Image:
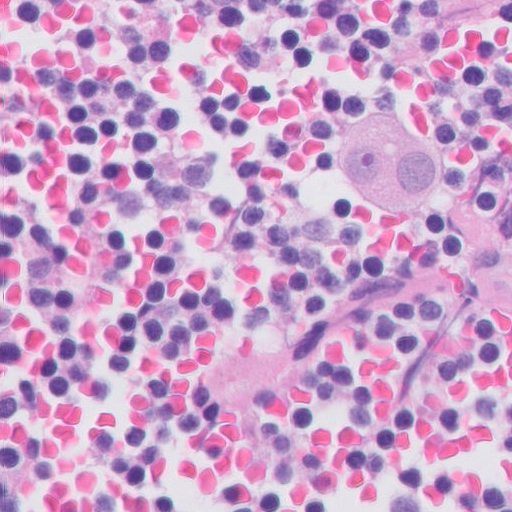
This is a crop of a whole-slide image: an H&E-stained breast-cancer sentinel lymph node section at roughly 40× magnification (the crop spans about 0.13 mm).
Question:
Which parts of this field are metastatic tumour? Answer with the outline of each region, in pixels.
Answer:
Metastatic tumour outline, simplified to 6 points and listed clockwise in crop pixels (x, y): (342, 103), (421, 118), (465, 167), (445, 220), (359, 221), (320, 153).
The annotated tumour makes up about 5% of the crop.